Image:
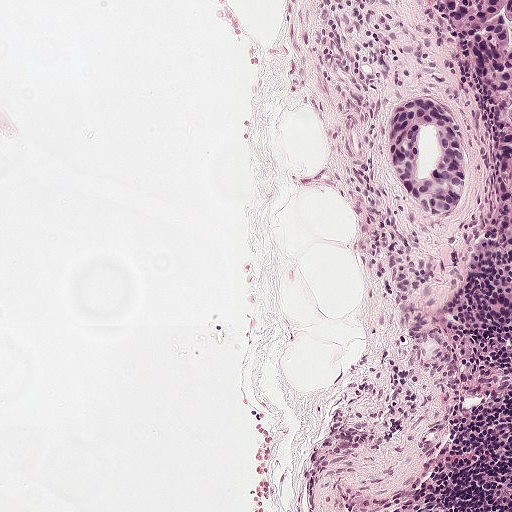
Lymph node section stained with H&E, from a whole-slide image of a breast-cancer sentinel node. Magnification about 10×, about 0.5 mm across the frame.
Question:
Is any metastatic breast cancer visible in this crop?
Answer:
Yes.
Outlines of two tumour regions, largest first (closed clockwise paths, crop pixels): region 1: (511, 0), (511, 255), (494, 217), (495, 200), (504, 176), (499, 125), (457, 57), (433, 1); region 2: (414, 100), (444, 105), (465, 134), (470, 161), (468, 191), (458, 211), (444, 220), (428, 220), (397, 188), (391, 174), (387, 124), (393, 111).
Region 2 encloses a non-tumour hole of about 15% of its area.
About 5% of the image area is annotated as tumour.